This is a crop of a whole-slide image: an H&E-stained breast-cancer sentinel lymph node section at roughly 5× magnification (the crop spans about 1.0 mm).
Image:
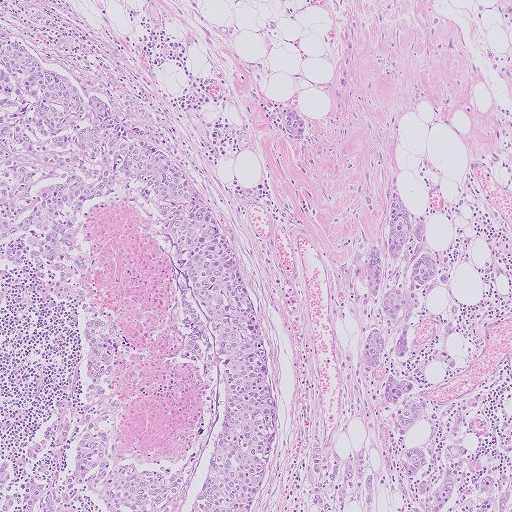
Question:
Outline the metastatic carcinoma in this image, as closed paths of (x, y) pixel coordinates.
Answer:
Three metastatic tumour regions, each outlined as a closed clockwise path in crop pixels (x, y), largest first: region 1: (0, 28), (153, 133), (219, 198), (266, 321), (282, 400), (257, 510), (0, 511); region 2: (395, 187), (422, 216), (430, 246), (452, 266), (460, 365), (432, 398), (487, 389), (498, 431), (506, 436), (511, 511), (297, 511), (290, 493), (300, 473), (301, 438), (312, 431), (339, 449), (372, 430), (379, 402), (338, 277), (362, 250), (381, 244), (382, 203); region 3: (276, 106), (296, 107), (303, 130), (298, 137), (288, 133), (276, 116).
Tumour covers about 55% of the frame.